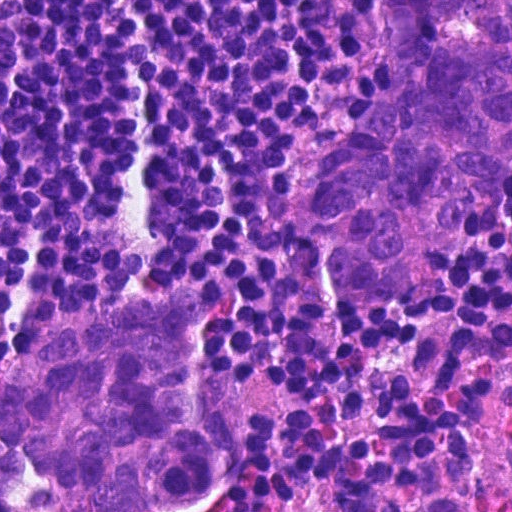
This is a crop of a whole-slide image: an H&E-stained breast-cancer sentinel lymph node section at roughly 40× magnification (the crop spans about 0.12 mm).
Outlines of two tumour regions, largest first (closed clockwise paths, crop pixels): region 1: (186, 280), (203, 294), (197, 341), (230, 378), (238, 425), (232, 472), (194, 505), (7, 511), (0, 502), (0, 361), (8, 349), (44, 317), (89, 300), (141, 296); region 2: (392, 0), (511, 0), (511, 167), (472, 208), (445, 273), (418, 294), (383, 301), (349, 300), (331, 285), (323, 252), (297, 227), (301, 189), (354, 142), (372, 113).
The annotated tumour makes up about 35% of the crop.